This is a crop of a whole-slide image: an H&E-stained breast-cancer sentinel lymph node section at roughly 5× magnification (the crop spans about 1 mm).
Image:
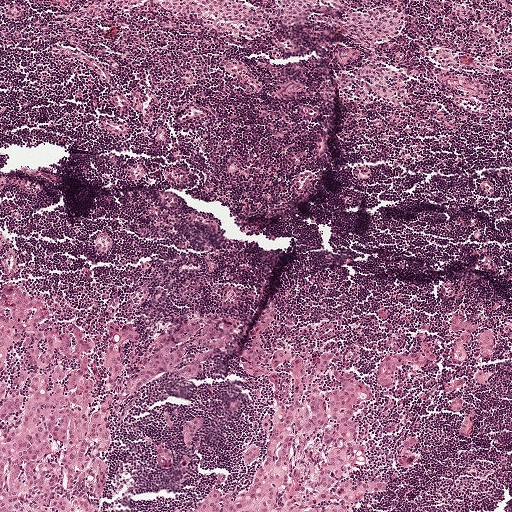
Question:
Outline the metastatic carcinoma in this image, as closed paths of (x, y) pixel coordinates.
Answer:
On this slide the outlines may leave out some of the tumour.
Outlines of eight tumour regions, largest first (closed clockwise paths, crop pixels): region 1: (0, 271), (74, 304), (89, 318), (120, 318), (140, 326), (142, 353), (154, 347), (164, 357), (161, 377), (122, 415), (101, 511), (0, 511); region 2: (270, 298), (279, 306), (279, 334), (294, 352), (337, 350), (321, 386), (330, 386), (339, 364), (372, 384), (360, 424), (368, 460), (356, 478), (386, 477), (389, 486), (348, 508), (154, 511), (213, 484), (248, 486), (243, 452), (269, 426), (274, 388), (270, 376), (249, 369), (246, 354); region 3: (424, 326), (436, 344), (437, 358), (424, 363), (401, 361), (396, 367), (395, 378), (391, 384), (385, 384), (379, 381), (376, 373), (379, 361), (391, 350), (411, 350), (421, 344), (420, 328); region 4: (453, 315), (468, 320), (479, 330), (468, 347), (468, 357), (459, 364), (452, 360), (449, 355), (452, 342), (462, 335), (456, 336), (451, 334), (450, 322); region 5: (412, 433), (416, 434), (416, 440), (412, 448), (416, 453), (416, 456), (414, 462), (409, 465), (397, 462), (396, 458), (402, 441); region 6: (485, 330), (492, 332), (496, 337), (495, 348), (492, 356), (487, 359), (483, 359), (479, 355), (475, 344), (476, 337); region 7: (474, 410), (476, 411), (474, 421), (471, 426), (469, 428), (466, 435), (462, 436), (459, 434), (458, 431), (464, 418), (465, 415), (469, 411); region 8: (455, 396), (463, 397), (463, 405), (462, 410), (454, 412), (448, 409), (448, 406).
The annotated tumour makes up about 20% of the crop.